Lymph node section stained with H&E, from a whole-slide image of a breast-cancer sentinel node. Magnification about 5×, about 0.93 mm across the frame.
Image:
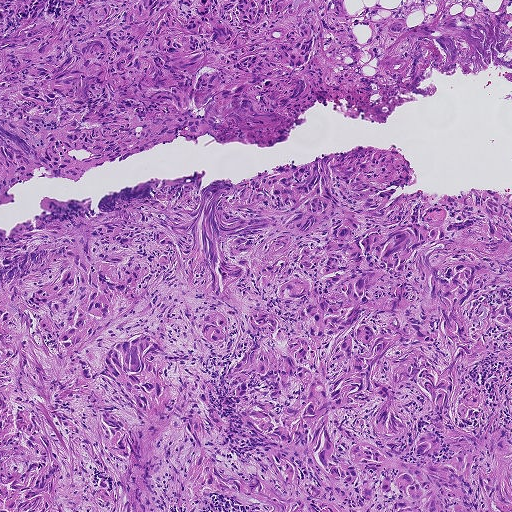
Question:
Show where the tumour is in this image.
Answer:
Boundaries of two metastatic tumour regions, simplified and listed clockwise, largest first: region 1: (358, 147), (395, 152), (413, 168), (413, 185), (388, 187), (390, 199), (510, 193), (511, 511), (0, 511), (0, 227), (6, 237), (50, 213), (40, 200), (90, 197), (93, 215), (104, 195), (151, 179), (202, 169), (200, 189), (222, 178), (236, 184); region 2: (0, 0), (344, 0), (367, 94), (356, 119), (336, 113), (331, 100), (317, 102), (286, 141), (267, 149), (180, 135), (78, 182), (41, 168), (0, 205).
The annotated tumour makes up about 85% of the crop.